Question: 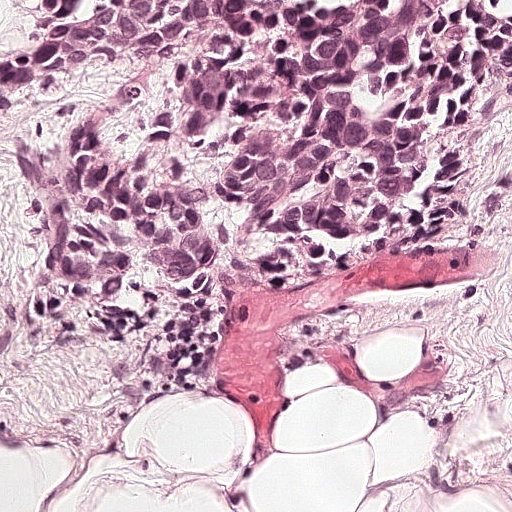
A 0.25-mm field of an H&E-stained sentinel lymph node from a breast-cancer patient (whole-slide image), shown at about 20×.
About how much of this crop is taken up by metastatic carcinoma?

Choices:
 (A) about 50% or more
 (B) about 25% to 45%
 (C) about 10% to 20%
 (D) about 5% or less
 (E) none: no tumour is outlined

Answer: (B) about 25% to 45%
About 45% of the field is tumour.
One metastatic tumour region; its boundary, reduced to 16 corners and listed clockwise: (14, 0), (510, 0), (500, 116), (448, 184), (352, 228), (242, 234), (190, 290), (101, 297), (38, 269), (22, 190), (51, 130), (130, 78), (128, 62), (0, 103), (0, 62), (34, 32).